Question: 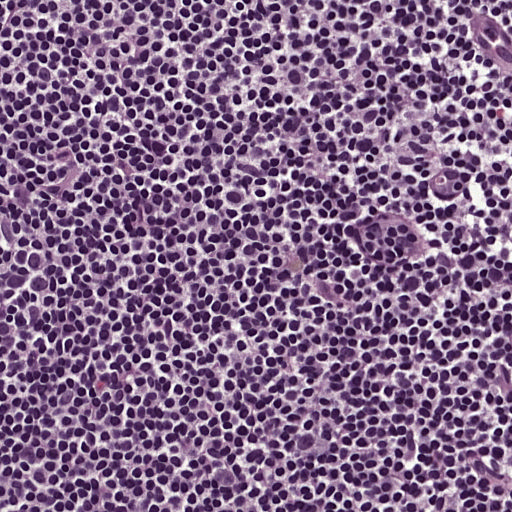
About what magnification does this crop show?

Choices:
 (A) about 2.5×
 (B) about 40×
 (C) about 5×
 (D) about 10×
 (E) about 20×

Answer: (E) about 20×
This is a crop of a whole-slide image: an H&E-stained breast-cancer sentinel lymph node section at roughly 20× magnification (the crop spans about 0.25 mm).